Question: 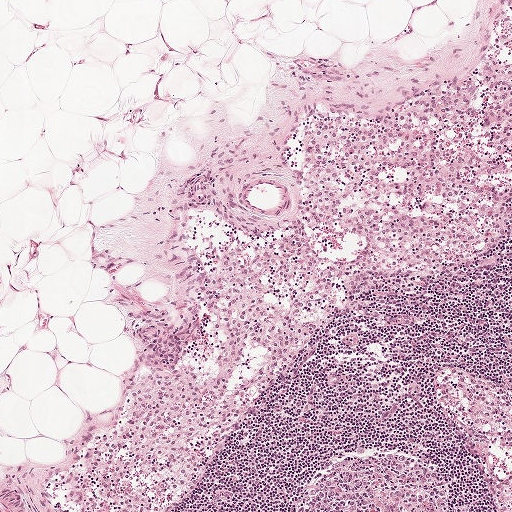
Lymph node section stained with H&E, from a whole-slide image of a breast-cancer sentinel node. Magnification about 5×, about 1 mm across the frame.
What fraction of the image area is metastatic tumour?

Choices:
 (A) about 25% to 45%
 (B) about 50% or more
 (C) about 10% to 20%
 (D) about 5% or less
 (E) none: no tumour is outlined

Answer: (E) none: no tumour is outlined
No metastatic tumour is outlined in this field.